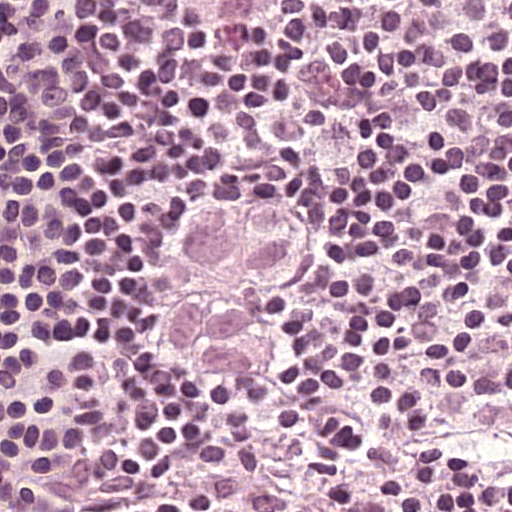
H&E-stained section of a sentinel lymph node (breast cancer), from a whole-slide image, viewed at about 40×: the field is about 0.12 mm across.
Metastatic tumour is annotated in this field.
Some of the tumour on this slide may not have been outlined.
The outlined metastatic tumour's edge, as a closed clockwise path of 15 points: (247, 215), (302, 226), (306, 243), (304, 291), (293, 314), (274, 331), (274, 390), (257, 409), (224, 423), (200, 419), (142, 388), (135, 365), (135, 319), (152, 283), (173, 252).
The annotated tumour makes up about 10% of the crop.